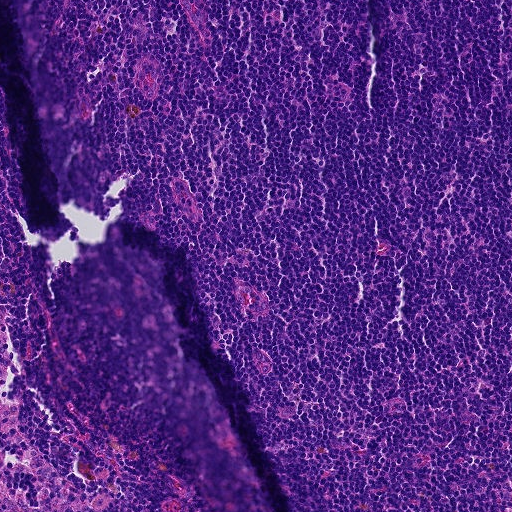
Lymph node section stained with H&E, from a whole-slide image of a breast-cancer sentinel node. Magnification about 10×, about 0.46 mm across the frame.
Question: Is any metastatic breast cancer visible in this crop?
Answer: No. No metastatic tumour is outlined in this field.